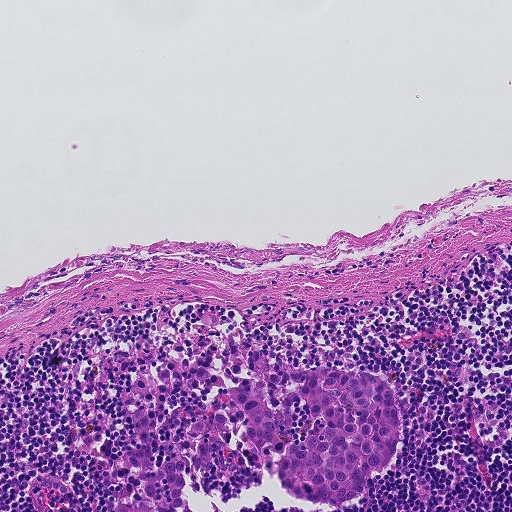
H&E-stained section of a sentinel lymph node (breast cancer), from a whole-slide image, viewed at about 10×: the field is about 0.46 mm across.
The outlined metastatic tumour's edge, as a closed clockwise path of 21 points: (259, 354), (276, 373), (326, 368), (388, 381), (395, 451), (363, 494), (341, 507), (280, 487), (268, 470), (183, 473), (194, 511), (114, 511), (136, 434), (129, 409), (150, 418), (156, 468), (208, 402), (192, 373), (204, 368), (251, 373), (247, 356).
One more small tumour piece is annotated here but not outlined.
About 10% of the image area is annotated as tumour.